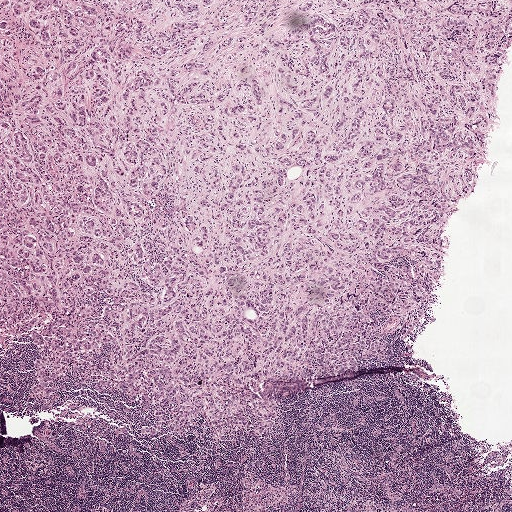
Lymph node section stained with H&E, from a whole-slide image of a breast-cancer sentinel node. Magnification about 2.5×, about 2.0 mm across the frame.
Question: Which parts of this field are metastatic tumour?
Answer: Tumour region outline (a closed clockwise path, crop pixels): (0, 0), (511, 0), (427, 303), (405, 340), (399, 330), (384, 335), (392, 354), (384, 360), (262, 381), (261, 394), (284, 403), (274, 427), (255, 437), (145, 438), (136, 433), (153, 422), (147, 404), (79, 384), (56, 404), (36, 402), (32, 343), (0, 355).
Tumour covers about 70% of the frame.